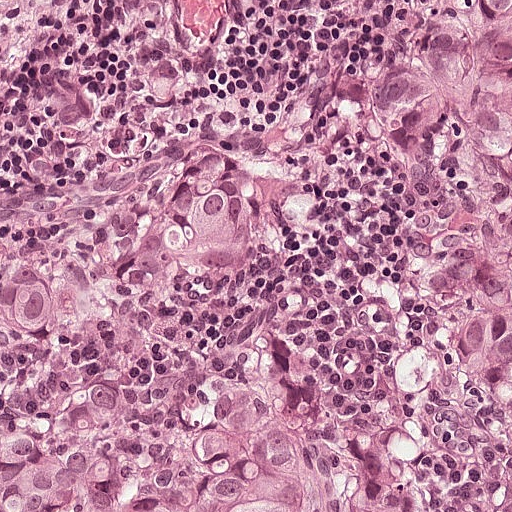
A 0.25-mm field of an H&E-stained sentinel lymph node from a breast-cancer patient (whole-slide image), shown at about 20×.
Question: Outline the metastatic carcinoma in this image, as closed paths of (x, y) pixel coordinates.
Answer: The outlined metastatic tumour's edge, as a closed clockwise path of 24 points: (402, 0), (511, 0), (511, 511), (0, 511), (6, 232), (164, 136), (212, 125), (258, 134), (273, 190), (242, 255), (171, 290), (176, 330), (204, 342), (252, 325), (295, 344), (356, 414), (386, 488), (404, 501), (478, 484), (478, 334), (440, 268), (428, 203), (368, 100), (364, 48).
The annotated tumour makes up about 55% of the crop.